A 1.9-mm field of an H&E-stained sentinel lymph node from a breast-cancer patient (whole-slide image), shown at about 2.5×.
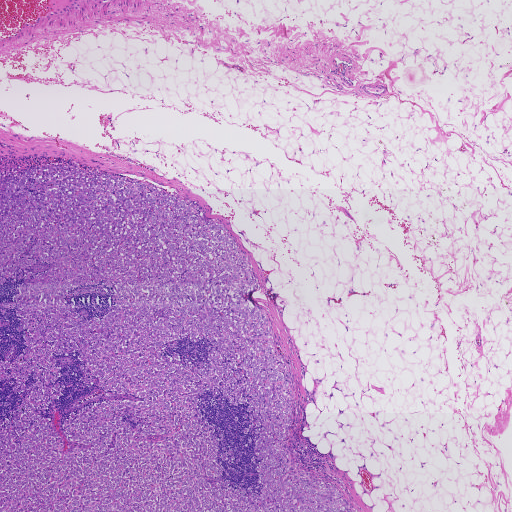
One metastatic tumour region; its boundary, reduced to 12 corners and listed clockwise: (70, 162), (156, 186), (224, 225), (250, 258), (260, 287), (249, 300), (268, 314), (295, 376), (289, 452), (359, 511), (0, 511), (0, 178).
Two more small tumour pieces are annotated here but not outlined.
About 35% of the image area is annotated as tumour.